Image:
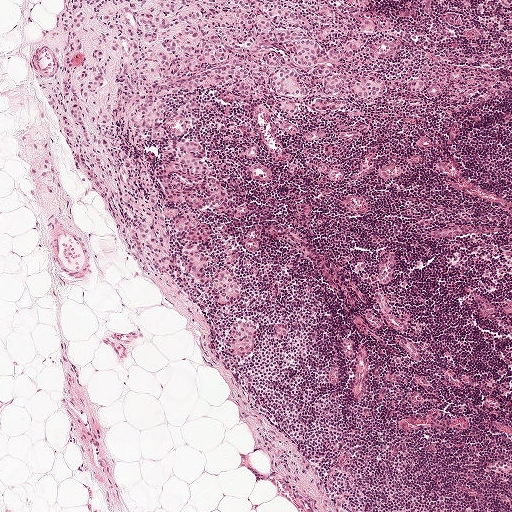
H&E-stained section of a sentinel lymph node (breast cancer), from a whole-slide image, viewed at about 5×: the field is about 1 mm across.
Question:
Which parts of this field are metastatic tumour? Answer with the outline of each region, in pixels.
Answer:
Outlines of three tumour regions, largest first (closed clockwise paths, crop pixels): region 1: (69, 0), (371, 0), (388, 15), (389, 31), (334, 67), (384, 88), (382, 103), (294, 116), (214, 84), (166, 113), (171, 133), (212, 150), (222, 202), (179, 209), (199, 216), (187, 236), (211, 258), (204, 273), (230, 269), (240, 302), (165, 282), (126, 247), (119, 206), (64, 130); region 2: (235, 318), (250, 318), (260, 323), (258, 344), (251, 359), (234, 358), (228, 354), (229, 326); region 3: (276, 323), (291, 327), (290, 338), (283, 342), (276, 340), (272, 335), (272, 330).
About 20% of the image area is annotated as tumour.